Image:
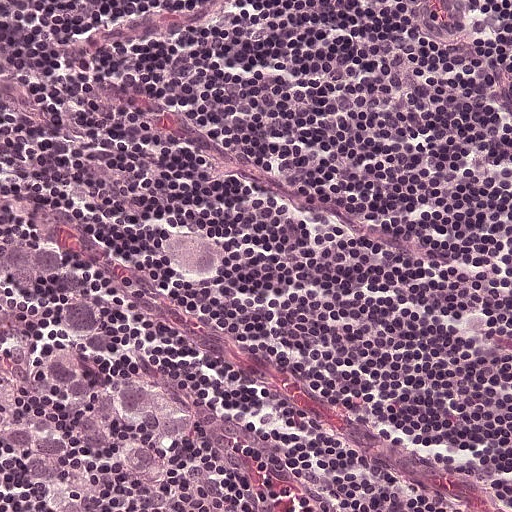
Lymph node section stained with H&E, from a whole-slide image of a breast-cancer sentinel node. Magnification about 20×, about 0.25 mm across the frame.
Question:
Is any metastatic breast cancer visible in this crop?
Answer:
Yes.
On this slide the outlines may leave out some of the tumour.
The outlined metastatic tumour's edge, as a closed clockwise path of 11 points: (0, 195), (84, 260), (84, 324), (106, 360), (101, 380), (175, 437), (185, 469), (177, 509), (185, 511), (13, 511), (0, 503).
About 15% of the image area is annotated as tumour.